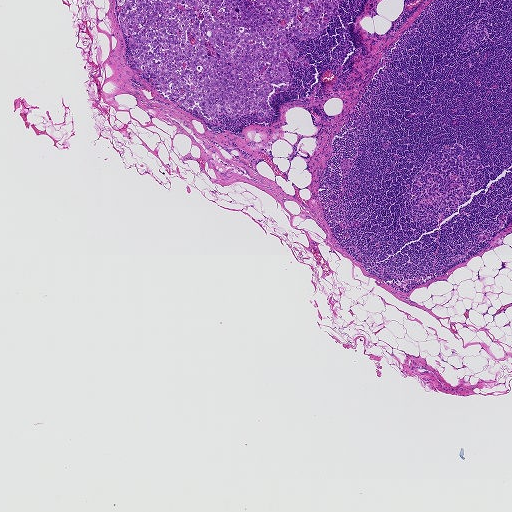
Lymph node section stained with H&E, from a whole-slide image of a breast-cancer sentinel node. Magnification about 2.5×, about 1.9 mm across the frame.
Question: Where is the metastatic tumour in this field?
Answer: Tumour region outline (a closed clockwise path, crop pixels): (342, 0), (321, 34), (304, 39), (285, 35), (297, 48), (298, 61), (285, 58), (290, 84), (269, 97), (268, 119), (260, 120), (251, 112), (236, 120), (225, 113), (215, 121), (204, 114), (199, 101), (184, 106), (137, 69), (122, 29), (123, 5), (116, 2).
The annotated tumour makes up about 5% of the crop.